Lymph node section stained with H&E, from a whole-slide image of a breast-cancer sentinel node. Magnification about 5×, about 1 mm across the frame.
Image:
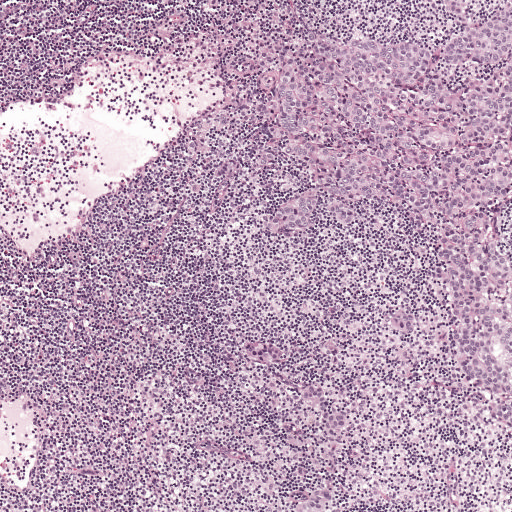
Question:
Which parts of this field are metastatic tumour?
Answer:
Three metastatic tumour regions, each outlined as a closed clockwise path in crop pixels (x, y), largest first: region 1: (434, 0), (478, 13), (511, 0), (511, 198), (497, 217), (511, 254), (511, 444), (451, 365), (446, 315), (404, 336), (386, 324), (404, 302), (423, 320), (443, 309), (443, 285), (420, 277), (432, 224), (370, 198), (344, 233), (320, 189), (322, 224), (277, 240), (272, 208), (312, 174), (278, 148), (266, 168), (241, 162), (187, 190), (258, 142), (246, 120), (182, 157), (189, 136), (268, 99), (239, 60), (271, 37), (338, 22), (443, 36); region 2: (247, 335), (258, 335), (282, 342), (289, 353), (284, 364), (287, 376), (298, 382), (309, 378), (319, 382), (326, 391), (326, 410), (348, 409), (352, 414), (351, 434), (347, 442), (323, 440), (331, 480), (341, 489), (338, 511), (288, 511), (305, 492), (327, 480), (320, 437), (288, 450), (278, 441), (273, 431), (277, 420), (288, 418), (309, 433), (320, 436), (322, 412), (299, 406), (297, 393), (290, 384), (279, 376), (241, 362), (232, 353), (235, 340); region 3: (340, 346), (340, 360), (336, 364), (331, 364), (332, 348).
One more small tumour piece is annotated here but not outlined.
Tumour covers about 25% of the frame.